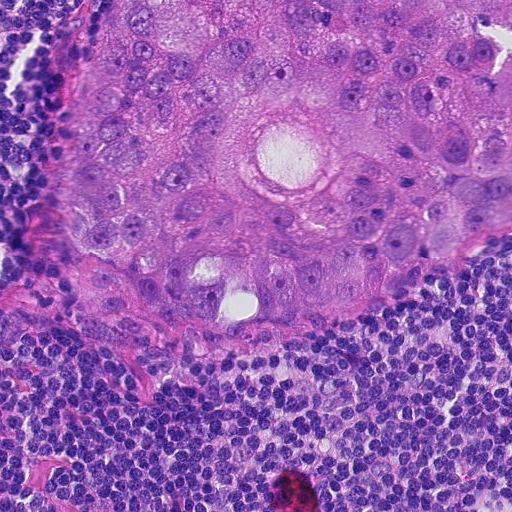
This is a crop of a whole-slide image: an H&E-stained breast-cancer sentinel lymph node section at roughly 20× magnification (the crop spans about 0.23 mm).
Question: Describe where the metastatic carcinoma lies in this crop.
Answer: Tumour region outline (a closed clockwise path, crop pixels): (98, 0), (511, 0), (511, 234), (415, 300), (297, 346), (258, 357), (176, 351), (98, 327), (66, 302), (50, 220), (70, 61).
Tumour covers about 55% of the frame.